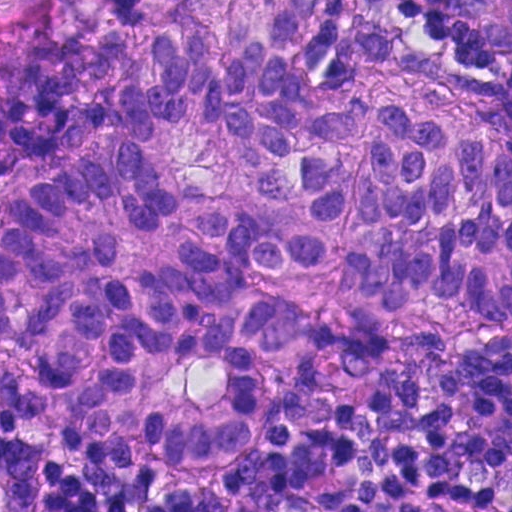
H&E-stained section of a sentinel lymph node (breast cancer), from a whole-slide image, viewed at about 40×: the field is about 0.12 mm across.
Metastatic tumour outline, simplified to 18 points and listed clockwise in crop pixels (x, y): (228, 0), (325, 0), (300, 44), (299, 73), (325, 107), (403, 91), (511, 156), (511, 326), (427, 296), (394, 320), (334, 306), (257, 450), (219, 475), (101, 438), (1, 359), (5, 197), (94, 145), (151, 35).
Tumour covers about 60% of the frame.